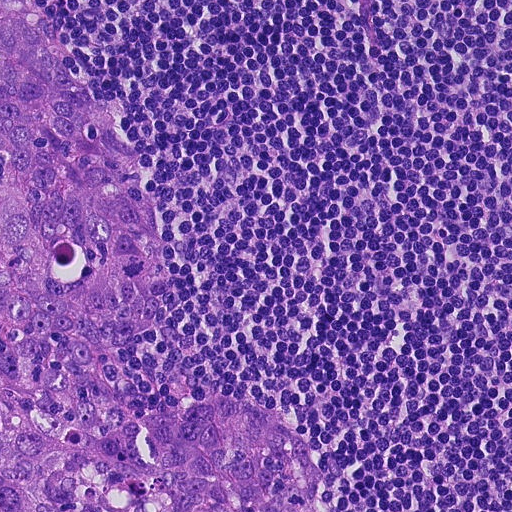
A 0.23-mm field of an H&E-stained sentinel lymph node from a breast-cancer patient (whole-slide image), shown at about 20×.
One metastatic tumour region; its boundary, reduced to 15 corners and listed clockwise: (0, 0), (42, 0), (116, 103), (163, 244), (168, 292), (134, 327), (86, 339), (88, 388), (132, 412), (230, 392), (276, 410), (316, 443), (312, 492), (294, 511), (0, 511).
About 30% of the image area is annotated as tumour.